Lymph node section stained with H&E, from a whole-slide image of a breast-cancer sentinel node. Magnification about 20×, about 0.26 mm across the frame.
Question: 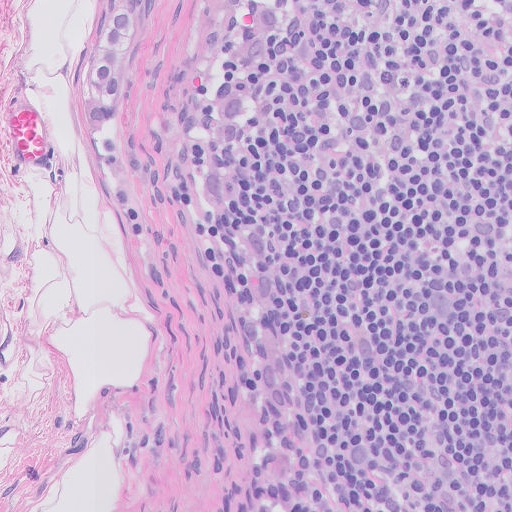
Estimate the proportion of this field that is metastatic tumour.

Choices:
 (A) about 50% or more
 (B) about 5% or less
 (C) about 10% to 20%
 (D) none: no tumour is outlined
 (E) about 25% to 45%

Answer: (B) about 5% or less
About 5% of the field is tumour.
Tumour region outline (a closed clockwise path, crop pixels): (103, 0), (154, 0), (148, 27), (134, 44), (127, 64), (122, 130), (132, 195), (114, 204), (87, 145), (83, 124), (86, 60).